This is a crop of a whole-slide image: an H&E-stained breast-cancer sentinel lymph node section at roughly 20× magnification (the crop spans about 0.25 mm).
Image:
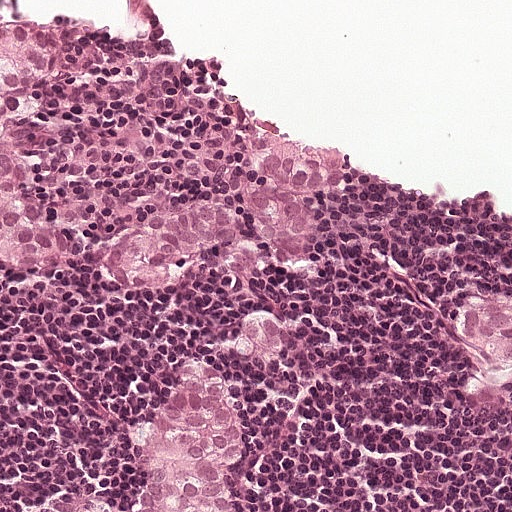
Question:
Trace the edge of each tumour region in this crop, as (x, y) pixel points.
Answer:
Outlines of four tumour regions, largest first (closed clockwise paths, crop pixels): region 1: (283, 139), (346, 149), (349, 196), (315, 207), (320, 252), (312, 263), (288, 264), (260, 252), (249, 239), (234, 238), (194, 256), (176, 284), (158, 290), (126, 286), (104, 270), (120, 241), (154, 213), (206, 200), (252, 202), (251, 184), (266, 174), (272, 144); region 2: (199, 359), (223, 365), (234, 380), (244, 412), (244, 454), (233, 474), (233, 494), (240, 511), (136, 511), (146, 484), (142, 465), (133, 451), (136, 425), (141, 414), (170, 396); region 3: (33, 22), (56, 38), (60, 66), (58, 78), (44, 86), (36, 118), (17, 122), (17, 140), (28, 167), (46, 182), (44, 224), (62, 236), (62, 260), (60, 272), (51, 277), (0, 268), (0, 23); region 4: (501, 288), (511, 296), (511, 363), (493, 363), (480, 355), (475, 344), (457, 326), (459, 314), (470, 299).
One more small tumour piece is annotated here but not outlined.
Tumour covers about 20% of the frame.